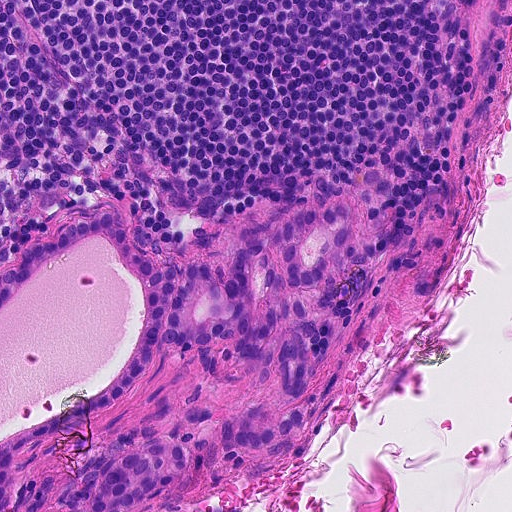
A 0.23-mm field of an H&E-stained sentinel lymph node from a breast-cancer patient (whole-slide image), shown at about 20×.
Outlines of three tumour regions, largest first (closed clockwise paths, crop pixels): region 1: (350, 205), (344, 254), (290, 294), (320, 322), (300, 398), (252, 382), (257, 364), (230, 355), (232, 338), (160, 350), (121, 402), (10, 463), (0, 511), (0, 269), (22, 247), (108, 206), (125, 211), (158, 268), (196, 258), (228, 272), (230, 255), (284, 216); region 2: (147, 426), (187, 450), (187, 470), (182, 486), (145, 511), (62, 511), (58, 502), (72, 472), (116, 436), (130, 428); region 3: (300, 406), (305, 416), (302, 429), (257, 452), (236, 450), (229, 450), (220, 448), (220, 424), (223, 416), (236, 420), (241, 427), (258, 430).
About 25% of this field is tumour.